Question: 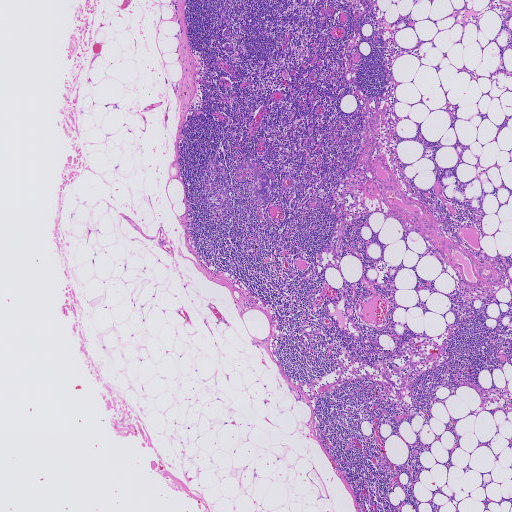
This is a crop of a whole-slide image: an H&E-stained breast-cancer sentinel lymph node section at roughly 2.5× magnification (the crop spans about 1.9 mm).
Estimate the proportion of this field that is metastatic tumour.

Choices:
 (A) about 50% or more
 (B) about 10% to 20%
 (C) about 5% or less
 (D) none: no tumour is outlined
 (E) about 25% to 45%

Answer: (C) about 5% or less
Tumour region outline (a closed clockwise path, crop pixels): (245, 160), (262, 170), (270, 178), (270, 189), (267, 200), (259, 202), (254, 193), (257, 184), (253, 180), (253, 170), (247, 170), (247, 178), (242, 181), (235, 175), (238, 164).
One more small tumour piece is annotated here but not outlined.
Under 5% of the field is tumour.